Question: 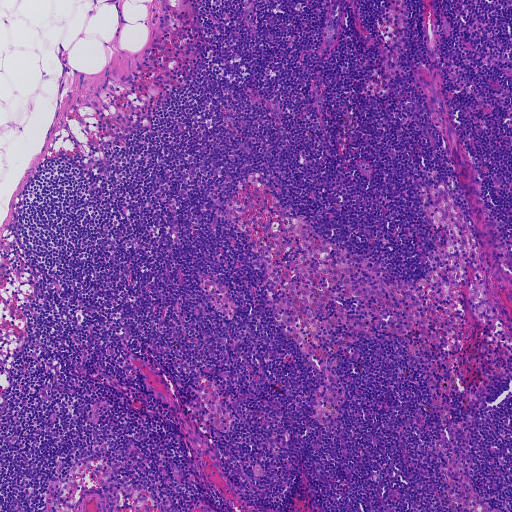
Which magnification is this H&E lymph node field most likely shown at?

Choices:
 (A) about 20×
 (B) about 40×
 (C) about 2.5×
 (D) about 10×
 (E) about 5×

Answer: (E) about 5×
This is a crop of a whole-slide image: an H&E-stained breast-cancer sentinel lymph node section at roughly 5× magnification (the crop spans about 0.93 mm).